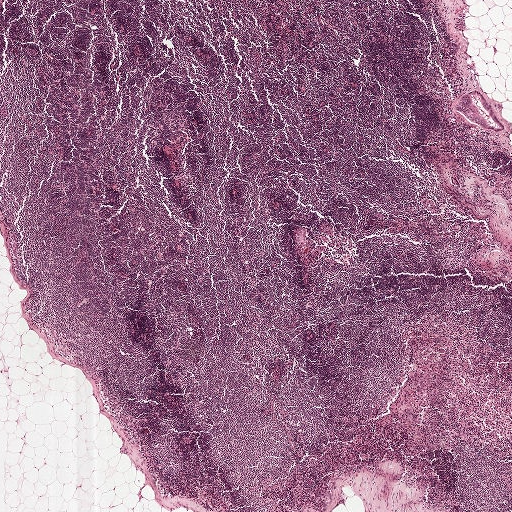
A 2.0-mm field of an H&E-stained sentinel lymph node from a breast-cancer patient (whole-slide image), shown at about 2.5×.
Two metastatic tumour regions, each outlined as a closed clockwise path in crop pixels (x, y), largest first: region 1: (476, 90), (476, 95), (472, 98), (476, 112), (480, 118), (480, 124), (472, 124), (469, 119), (454, 109), (456, 103), (466, 94); region 2: (298, 226), (307, 228), (308, 234), (308, 240), (300, 245), (296, 244), (296, 236), (292, 231), (293, 228).
Under 5% of this field is tumour.